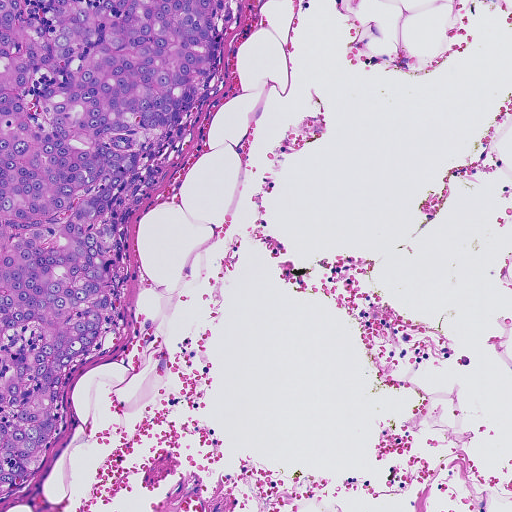
Lymph node section stained with H&E, from a whole-slide image of a breast-cancer sentinel node. Magnification about 10×, about 0.46 mm across the frame.
One metastatic tumour region; its boundary, reduced to 9 corners and listed clockwise: (0, 0), (226, 0), (201, 99), (117, 196), (108, 321), (94, 350), (61, 379), (46, 460), (1, 494).
Tumour covers about 25% of the frame.